A 0.93-mm field of an H&E-stained sentinel lymph node from a breast-cancer patient (whole-slide image), shown at about 5×.
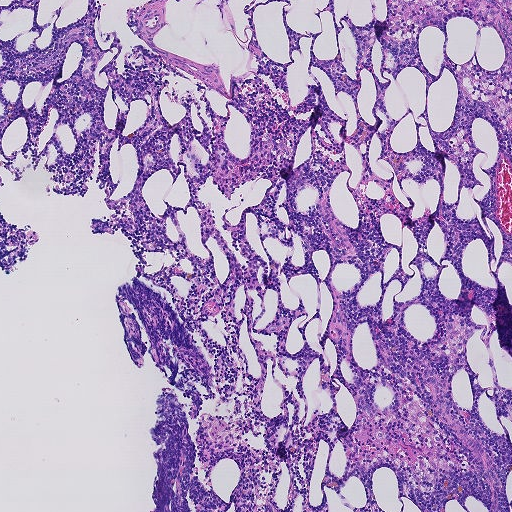
Question: Is there metastatic carcinoma in this field?
Answer: No: no metastatic tumour is outlined anywhere in this field.